A 0.23-mm field of an H&E-stained sentinel lymph node from a breast-cancer patient (whole-slide image), shown at about 20×.
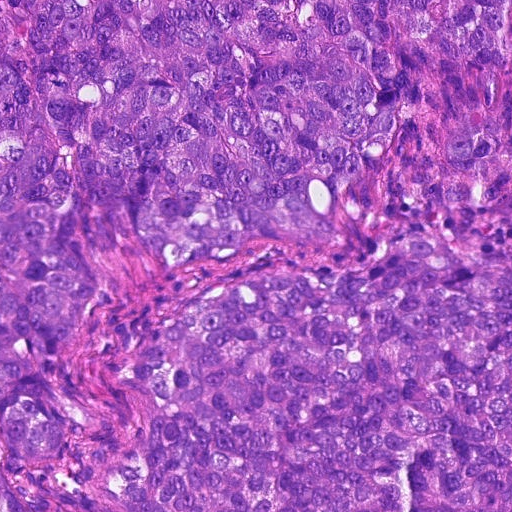
Metastatic tumour outline, simplified to 22 points and listed clockwise in crop pixels (x, y): (0, 0), (511, 0), (511, 511), (120, 511), (137, 469), (138, 420), (156, 404), (134, 376), (191, 301), (257, 274), (372, 264), (254, 243), (236, 258), (166, 270), (127, 243), (85, 259), (100, 278), (62, 355), (88, 420), (33, 467), (64, 506), (0, 511).
About 90% of this field is tumour.